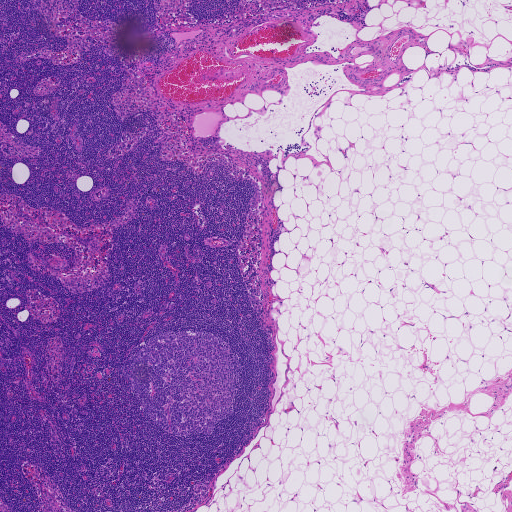
A 1.9-mm field of an H&E-stained sentinel lymph node from a breast-cancer patient (whole-slide image), shown at about 2.5×.